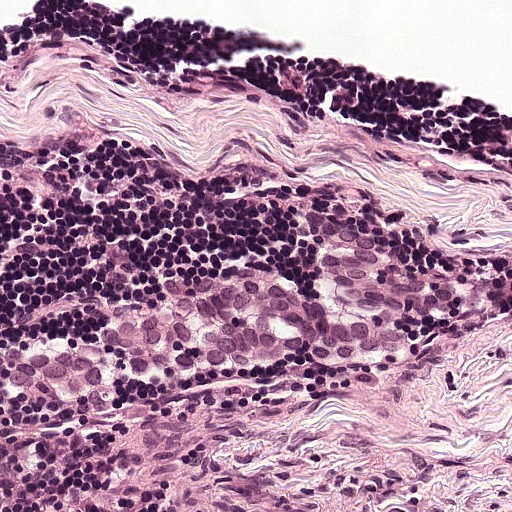
H&E-stained section of a sentinel lymph node (breast cancer), from a whole-slide image, viewed at about 20×: the field is about 0.25 mm across.
Metastatic tumour is annotated in this field.
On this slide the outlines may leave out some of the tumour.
Metastatic tumour outline, simplified to 24 points and listed clockwise in crop pixels (x, y): (374, 248), (462, 292), (464, 301), (418, 314), (418, 340), (394, 356), (320, 356), (292, 347), (197, 376), (122, 378), (86, 399), (52, 385), (0, 384), (0, 344), (6, 340), (76, 336), (123, 300), (154, 292), (172, 274), (211, 278), (270, 268), (314, 290), (322, 286), (318, 253).
About 15% of the image area is annotated as tumour.